Question: 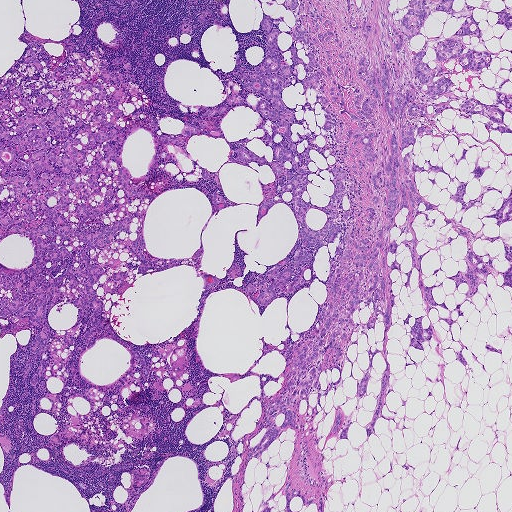
H&E-stained section of a sentinel lymph node (breast cancer), from a whole-slide image, viewed at about 2.5×: the field is about 1.9 mm across.
Estimate the proportion of this field that is metastatic tumour.

Choices:
 (A) about 50% or more
 (B) about 10% to 20%
 (C) about 25% to 45%
 (D) about 5% or less
 (E) none: no tumour is outlined

Answer: (C) about 25% to 45%
Boundaries of three metastatic tumour regions, simplified and listed clockwise, largest first: region 1: (289, 473), (291, 483), (289, 492), (295, 489), (298, 490), (300, 492), (306, 501), (310, 499), (314, 499), (316, 501), (321, 496), (324, 497), (323, 503), (324, 511), (317, 511), (317, 507), (315, 504), (312, 504), (309, 505), (306, 508), (302, 506), (302, 499), (299, 497), (295, 497), (292, 499), (290, 505), (290, 509), (293, 511), (278, 511), (283, 510), (285, 507), (286, 504), (284, 493), (284, 483), (287, 476); region 2: (28, 50), (31, 50), (34, 52), (36, 58), (43, 65), (43, 69), (38, 71), (35, 70), (33, 63), (27, 65), (23, 62), (24, 59), (26, 57), (30, 57), (27, 53); region 3: (273, 493), (275, 493), (275, 496), (273, 499), (269, 500), (268, 503), (269, 506), (273, 506), (275, 508), (271, 509), (270, 511), (259, 511), (264, 507), (259, 508), (262, 497), (266, 501).
One more annotated tumour region covers about 40% of the frame and lies across most of its width and height.
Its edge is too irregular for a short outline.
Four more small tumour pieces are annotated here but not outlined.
About 40% of the field is tumour.